Question: 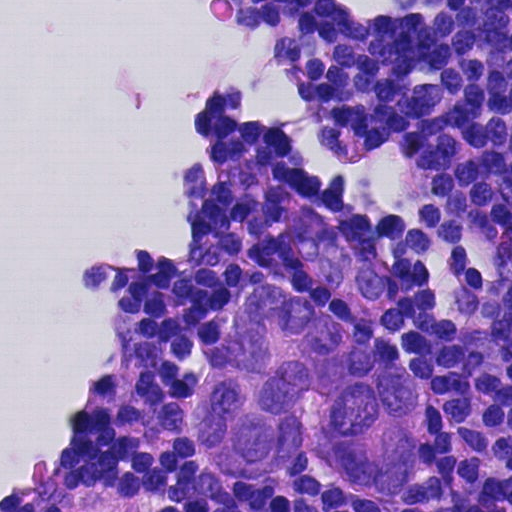
At roughly what magnification is this field shown?

Choices:
 (A) about 10×
 (B) about 2.5×
 (C) about 20×
 (D) about 5×
 (E) about 40×

Answer: (E) about 40×
H&E-stained section of a sentinel lymph node (breast cancer), from a whole-slide image, viewed at about 40×: the field is about 0.12 mm across.
Metastatic tumour outline, simplified to 11 points and listed clockwise in crop pixels (x, y): (266, 275), (396, 355), (423, 415), (419, 479), (356, 493), (305, 452), (294, 475), (228, 479), (189, 424), (197, 360), (232, 305).
The annotated tumour makes up about 15% of the crop.